Image:
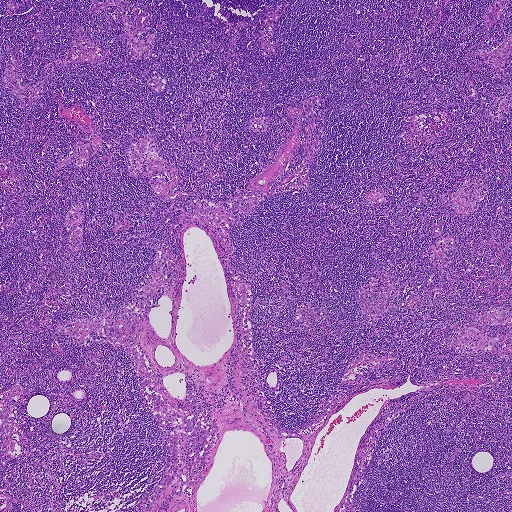
A 1.9-mm field of an H&E-stained sentinel lymph node from a breast-cancer patient (whole-slide image), shown at about 2.5×.
Question:
Is there metastatic carcinoma in this field?
Answer:
No, this field holds no outlined metastasis.